Question: 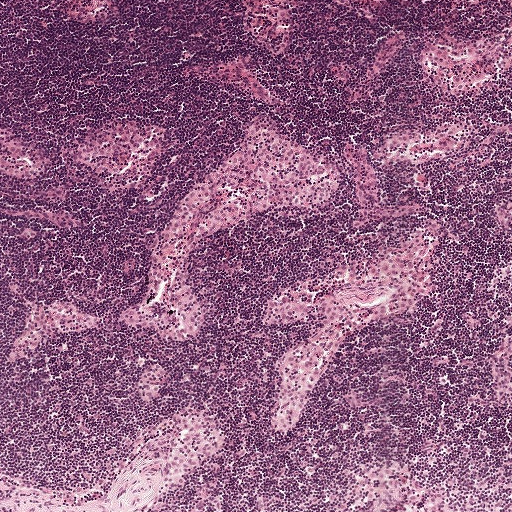
Which magnification is this H&E lymph node field most likely shown at?

Choices:
 (A) about 20×
 (B) about 40×
 (C) about 2.5×
 (D) about 10×
 (E) about 5×

Answer: (E) about 5×
Lymph node section stained with H&E, from a whole-slide image of a breast-cancer sentinel node. Magnification about 5×, about 1 mm across the frame.